Question: 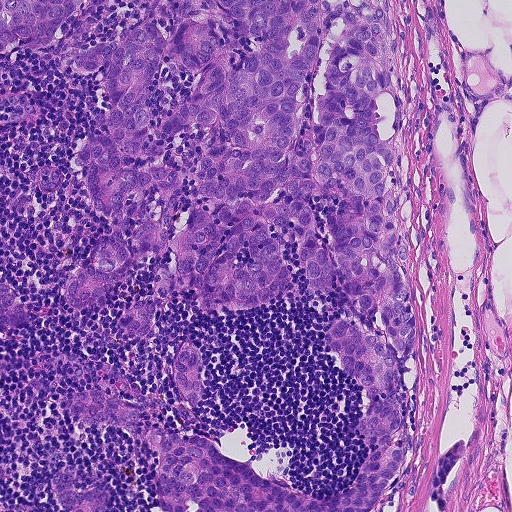
H&E-stained section of a sentinel lymph node (breast cancer), from a whole-slide image, viewed at about 10×: the field is about 0.46 mm across.
What fraction of the image area is metastatic tumour?

Choices:
 (A) about 5% or less
 (B) none: no tumour is outlined
 (C) about 25% to 45%
 (D) about 10% to 20%
 (E) about 50% or more

Answer: (C) about 25% to 45%
About 45% of the field is tumour.
Outlines of two tumour regions, largest first (closed clockwise paths, crop pixels): region 1: (383, 0), (415, 329), (391, 384), (404, 459), (369, 511), (162, 511), (145, 442), (65, 405), (116, 378), (187, 427), (170, 364), (192, 341), (199, 432), (338, 493), (372, 447), (364, 388), (323, 348), (343, 298), (306, 282), (298, 244), (277, 240), (294, 284), (243, 312), (181, 294), (148, 338), (111, 335), (170, 250), (98, 312), (62, 298), (0, 333), (0, 286), (30, 311), (62, 294), (105, 226), (69, 159), (106, 123), (106, 66), (61, 61), (160, 3); region 2: (0, 0), (93, 0), (91, 12), (79, 27), (64, 40), (45, 44), (26, 44), (11, 57), (0, 57).
Question: 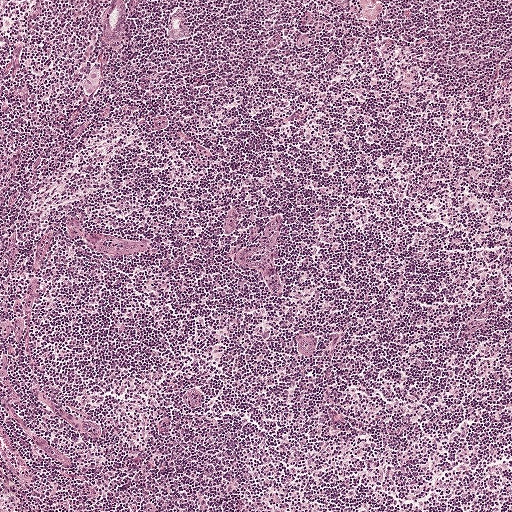
H&E-stained section of a sentinel lymph node (breast cancer), from a whole-slide image, viewed at about 5×: the field is about 1 mm across.
What fraction of the image area is metastatic tumour?

Choices:
 (A) about 25% to 45%
 (B) none: no tumour is outlined
 (C) about 10% to 20%
 (D) about 5% or less
 (E) about 50% or more

Answer: (D) about 5% or less
Three metastatic tumour regions, each outlined as a closed clockwise path in crop pixels (x, y), largest first: region 1: (94, 0), (130, 0), (131, 20), (120, 45), (107, 44), (104, 28), (104, 5), (98, 6); region 2: (181, 7), (183, 9), (190, 33), (187, 38), (175, 39), (165, 36), (166, 24), (173, 9); region 3: (92, 67), (102, 68), (103, 77), (98, 90), (89, 97), (83, 96), (81, 88), (88, 70).
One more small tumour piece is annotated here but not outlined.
Under 5% of the field is tumour.
Question: 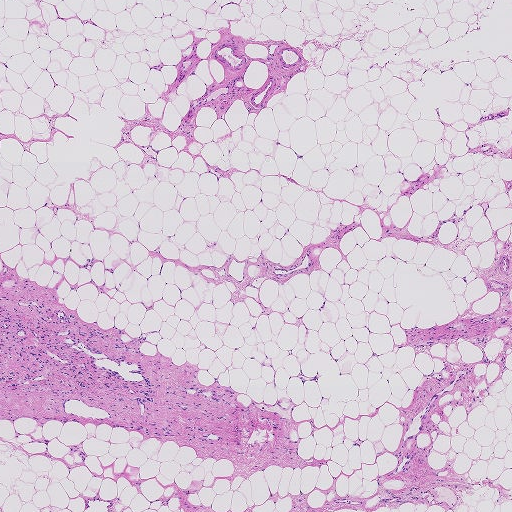
Lymph node section stained with H&E, from a whole-slide image of a breast-cancer sentinel node. Magnification about 2.5×, about 1.9 mm across the frame.
What fraction of the image area is metastatic tumour?

Choices:
 (A) about 25% to 45%
 (B) about 10% to 20%
 (C) about 5% or less
 (D) about 50% or more
 (E) none: no tumour is outlined

Answer: (C) about 5% or less
About 5% of the field is tumour.
Tumour region outline (a closed clockwise path, crop pixels): (0, 295), (30, 298), (75, 315), (67, 324), (89, 346), (112, 358), (141, 362), (155, 400), (153, 404), (126, 404), (0, 389).
Question: 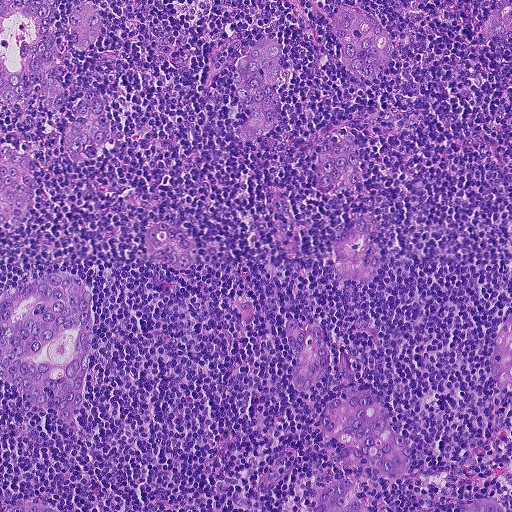
H&E-stained section of a sentinel lymph node (breast cancer), from a whole-slide image, viewed at about 10×: the field is about 0.46 mm across.
What fraction of the image area is metastatic tumour?

Choices:
 (A) none: no tumour is outlined
 (B) about 10% to 20%
 (C) about 25% to 45%
 (D) about 50% or more
 (E) about 5% or less

Answer: (B) about 10% to 20%
Outlines of the eight largest metastatic tumour regions, each a closed clockwise path in crop pixels (x, y), largest first: region 1: (58, 272), (78, 276), (86, 284), (93, 306), (90, 372), (76, 412), (79, 434), (50, 412), (30, 404), (0, 376), (0, 299), (10, 288), (20, 288); region 2: (61, 0), (53, 20), (63, 70), (55, 76), (62, 84), (63, 93), (58, 112), (48, 112), (41, 94), (32, 90), (17, 104), (0, 100), (0, 2); region 3: (364, 387), (373, 392), (388, 421), (402, 437), (410, 456), (410, 466), (403, 474), (371, 475), (352, 468), (334, 455), (319, 426), (320, 416), (324, 406), (333, 398); region 4: (262, 38), (273, 38), (282, 44), (284, 54), (284, 64), (274, 84), (281, 104), (281, 114), (268, 131), (249, 140), (238, 140), (233, 130), (240, 129), (246, 120), (244, 109), (236, 102), (232, 68), (251, 43); region 5: (340, 5), (350, 5), (370, 10), (390, 35), (393, 45), (392, 55), (390, 65), (376, 80), (356, 77), (346, 71), (341, 62), (338, 42), (330, 31), (330, 24); region 6: (94, 88), (102, 96), (112, 136), (111, 147), (98, 162), (87, 164), (76, 164), (68, 158), (60, 138), (64, 128), (73, 121), (71, 117), (71, 107), (80, 102), (84, 92); region 7: (7, 142), (29, 153), (32, 161), (33, 200), (30, 216), (21, 227), (12, 227), (6, 223), (0, 225), (0, 147); region 8: (361, 214), (372, 214), (375, 224), (376, 246), (379, 256), (378, 266), (373, 276), (364, 281), (354, 281), (336, 270), (332, 260), (332, 250), (344, 226).
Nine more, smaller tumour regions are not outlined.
About 20% of the field is tumour.